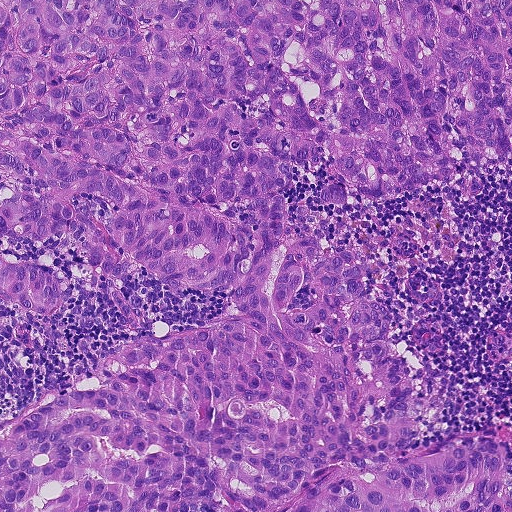
H&E-stained section of a sentinel lymph node (breast cancer), from a whole-slide image, viewed at about 10×: the field is about 0.46 mm across.
Metastatic tumour outline, simplified to 23 points and listed clockwise in crop pixels (x, y): (0, 0), (511, 0), (511, 157), (491, 170), (454, 149), (440, 188), (344, 206), (317, 188), (334, 176), (294, 162), (283, 205), (287, 228), (364, 275), (388, 314), (384, 336), (413, 388), (406, 416), (431, 437), (404, 451), (488, 432), (502, 450), (511, 511), (0, 511).
About 85% of this field is tumour.